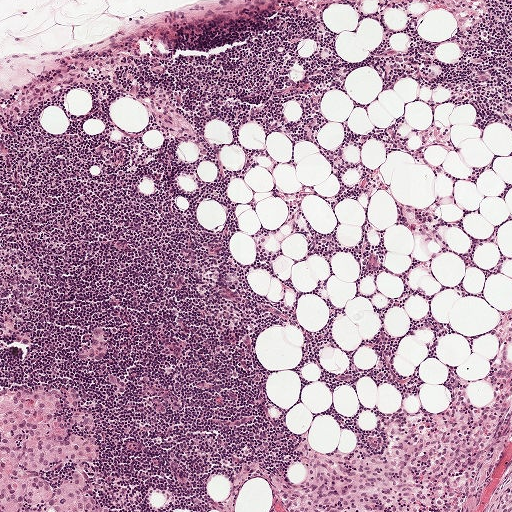
H&E-stained section of a sentinel lymph node (breast cancer), from a whole-slide image, viewed at about 5×: the field is about 1 mm across.
This field holds annotated metastatic tumour.
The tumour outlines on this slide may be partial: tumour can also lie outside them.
Boundaries of four metastatic tumour regions, simplified and listed clockwise, largest first: region 1: (41, 383), (46, 389), (77, 388), (79, 412), (88, 412), (94, 418), (92, 431), (98, 449), (97, 458), (80, 464), (86, 494), (94, 498), (96, 506), (111, 511), (0, 511), (0, 390); region 2: (97, 327), (102, 328), (106, 342), (106, 355), (99, 361), (86, 361), (74, 357), (79, 348), (88, 344), (94, 329); region 3: (115, 374), (125, 382), (127, 390), (120, 393), (115, 391), (116, 386), (112, 384), (107, 378), (110, 375); region 4: (15, 334), (27, 336), (31, 341), (28, 345), (16, 344), (14, 338).
The annotated tumour makes up about 5% of the crop.